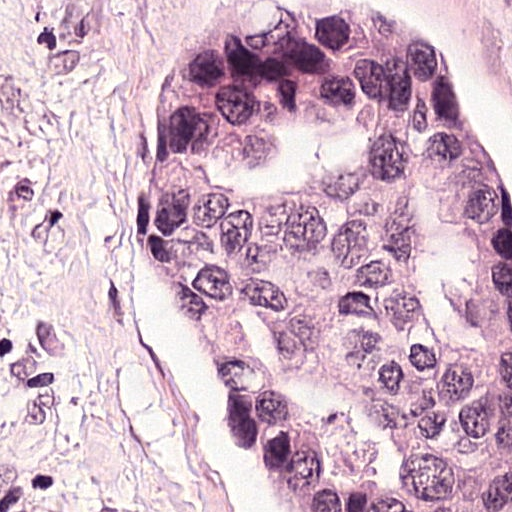
Lymph node section stained with H&E, from a whole-slide image of a breast-cancer sentinel node. Magnification about 40×, about 0.12 mm across the frame.
This field holds annotated metastatic tumour.
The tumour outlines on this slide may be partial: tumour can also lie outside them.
Tumour region outline (a closed clockwise path, crop pixels): (381, 4), (490, 163), (511, 212), (508, 511), (294, 511), (244, 449), (222, 358), (140, 254), (131, 213), (149, 127), (226, 8).
The annotated tumour makes up about 55% of the crop.